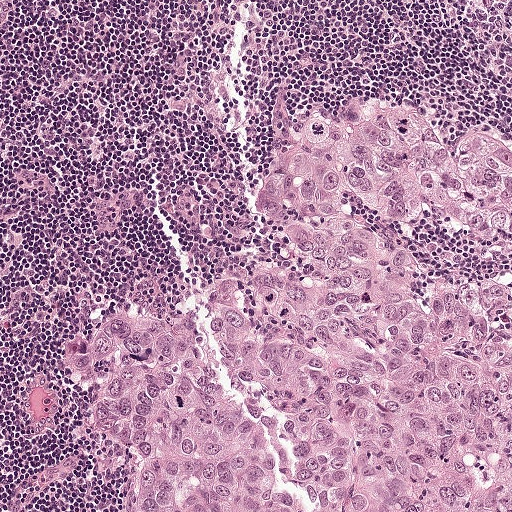
This is a crop of a whole-slide image: an H&E-stained breast-cancer sentinel lymph node section at roughly 10× magnification (the crop spans about 0.5 mm).
Tumour region outline (a closed clockwise path, crop pixels): (387, 99), (420, 111), (440, 144), (477, 138), (511, 159), (511, 511), (134, 511), (125, 472), (58, 368), (82, 335), (279, 278), (249, 233), (253, 178), (264, 151), (320, 110).
The annotated tumour makes up about 50% of the crop.